Question: 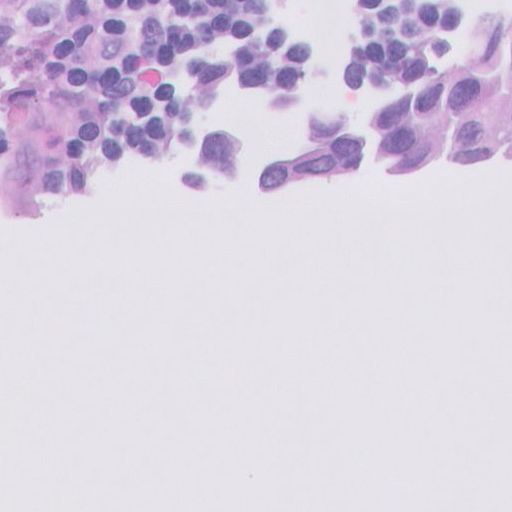
About what magnification does this crop show?

Choices:
 (A) about 20×
 (B) about 5×
 (C) about 10×
 (D) about 40×
 (E) about 2.5×

Answer: (D) about 40×
Lymph node section stained with H&E, from a whole-slide image of a breast-cancer sentinel node. Magnification about 40×, about 0.13 mm across the frame.
Tumour region outline (a closed clockwise path, crop pixels): (511, 0), (511, 169), (486, 189), (295, 210), (152, 187), (198, 113), (250, 123).
The annotated tumour makes up about 15% of the crop.